Question: 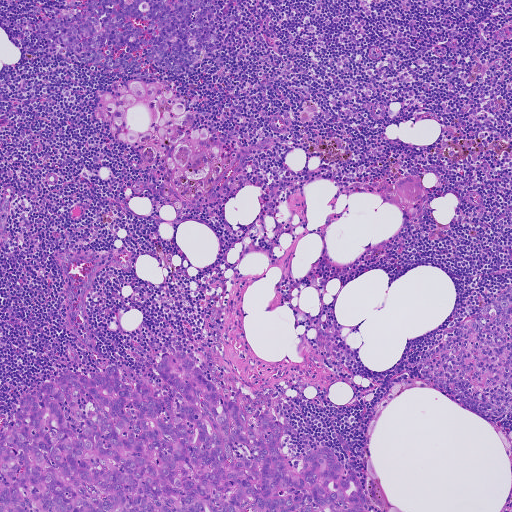
About what magnification does this crop show?

Choices:
 (A) about 5×
 (B) about 2.5×
 (C) about 10×
 (D) about 20×
 (E) about 40×

Answer: (A) about 5×
A 0.93-mm field of an H&E-stained sentinel lymph node from a breast-cancer patient (whole-slide image), shown at about 5×.
One metastatic tumour region; its boundary, reduced to 23 corners and listed clockwise: (180, 353), (241, 405), (260, 436), (256, 418), (276, 421), (292, 466), (305, 439), (313, 450), (328, 446), (342, 475), (360, 481), (365, 509), (0, 511), (0, 431), (26, 393), (69, 369), (91, 378), (110, 363), (127, 386), (147, 378), (158, 398), (172, 397), (157, 366).
Tumour covers about 15% of the frame.